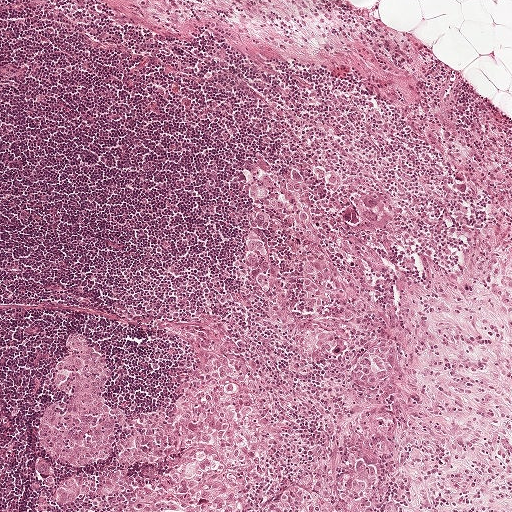
This is a crop of a whole-slide image: an H&E-stained breast-cancer sentinel lymph node section at roughly 5× magnification (the crop spans about 1 mm).
One metastatic tumour region; its boundary, reduced to 20 corners and listed clockwise: (260, 148), (369, 163), (408, 192), (423, 227), (414, 459), (382, 511), (33, 511), (36, 420), (56, 398), (49, 363), (66, 330), (89, 333), (117, 396), (132, 404), (162, 405), (191, 368), (197, 318), (276, 359), (244, 252), (242, 165).
About 35% of this field is tumour.